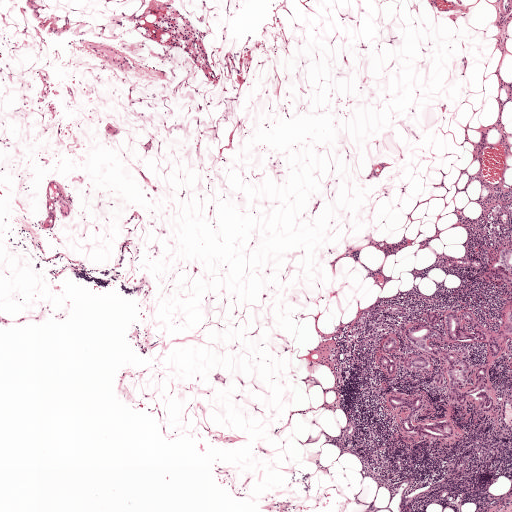
Lymph node section stained with H&E, from a whole-slide image of a breast-cancer sentinel node. Magnification about 2.5×, about 2.0 mm across the frame.
Outlines of two tumour regions, largest first (closed clockwise paths, crop pixels): region 1: (511, 300), (511, 341), (486, 376), (492, 393), (511, 400), (511, 433), (500, 434), (492, 418), (469, 398), (464, 408), (449, 409), (463, 436), (454, 447), (409, 441), (398, 429), (380, 386), (377, 356), (385, 344), (421, 317), (449, 307), (464, 308), (498, 332), (504, 307); region 2: (511, 246), (511, 295), (509, 287), (502, 285), (490, 275), (497, 262), (503, 248).
The annotated tumour makes up about 5% of the crop.